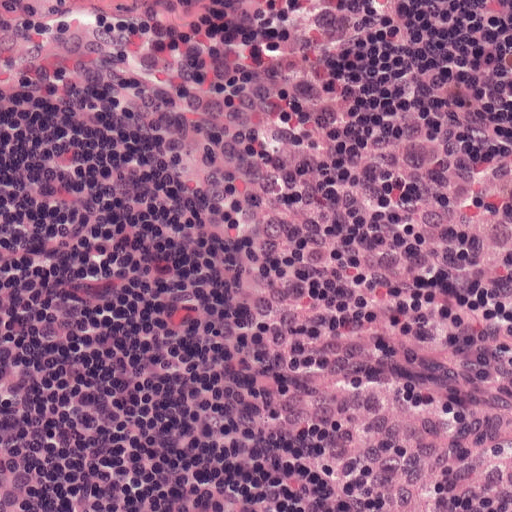
H&E-stained section of a sentinel lymph node (breast cancer), from a whole-slide image, viewed at about 20×: the field is about 0.25 mm across.